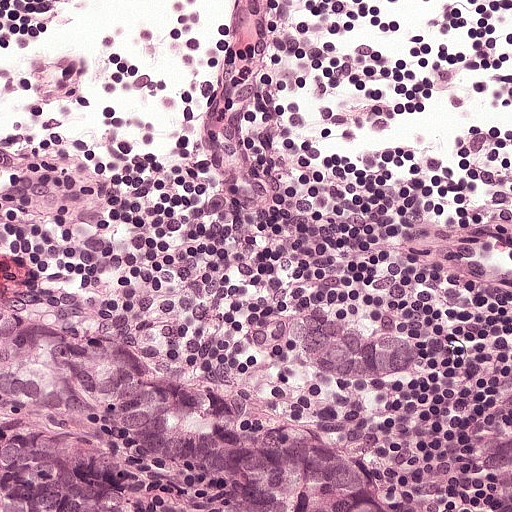
Lymph node section stained with H&E, from a whole-slide image of a breast-cancer sentinel node. Magnification about 20×, about 0.25 mm across the frame.
Four metastatic tumour regions, each outlined as a closed clockwise path in crop pixels (x, y), largest first: region 1: (0, 290), (151, 362), (190, 362), (256, 383), (358, 474), (418, 511), (222, 511), (110, 435), (6, 419); region 2: (319, 308), (350, 318), (360, 334), (372, 330), (392, 339), (410, 336), (418, 339), (421, 347), (419, 366), (398, 377), (372, 380), (360, 385), (336, 384), (310, 372), (291, 352), (294, 320); region 3: (0, 448), (67, 451), (67, 456), (99, 464), (115, 483), (122, 498), (123, 511), (0, 511); region 4: (511, 424), (511, 511), (503, 511), (494, 501), (494, 496), (486, 476), (481, 458), (494, 433), (502, 431).
The annotated tumour makes up about 20% of the crop.